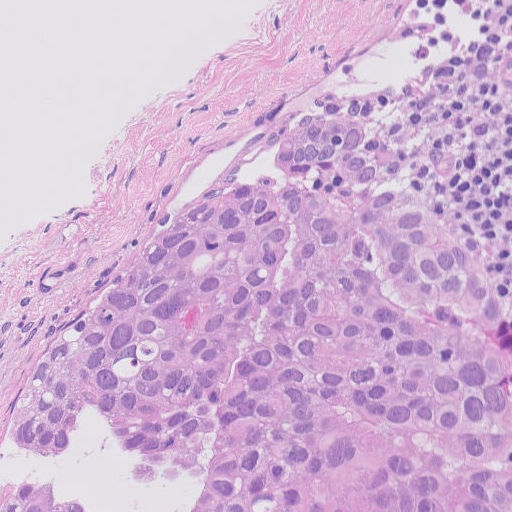
This is a crop of a whole-slide image: an H&E-stained breast-cancer sentinel lymph node section at roughly 20× magnification (the crop spans about 0.26 mm).
One metastatic tumour region; its boundary, reduced to 12 corners and listed clockwise: (374, 118), (388, 162), (421, 196), (464, 214), (490, 254), (511, 319), (511, 511), (0, 511), (4, 452), (42, 366), (240, 150), (328, 120).
About 55% of the image area is annotated as tumour.